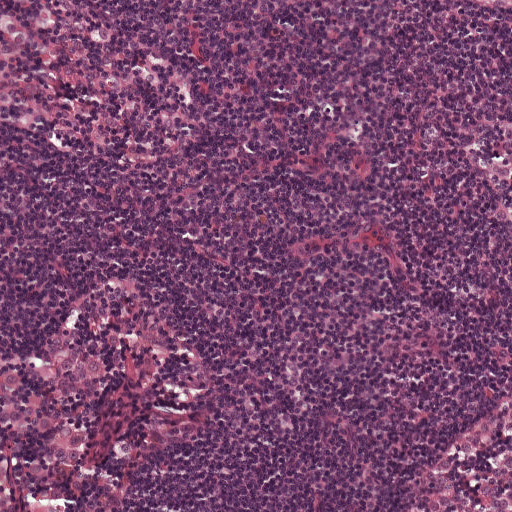
A 0.5-mm field of an H&E-stained sentinel lymph node from a breast-cancer patient (whole-slide image), shown at about 10×.